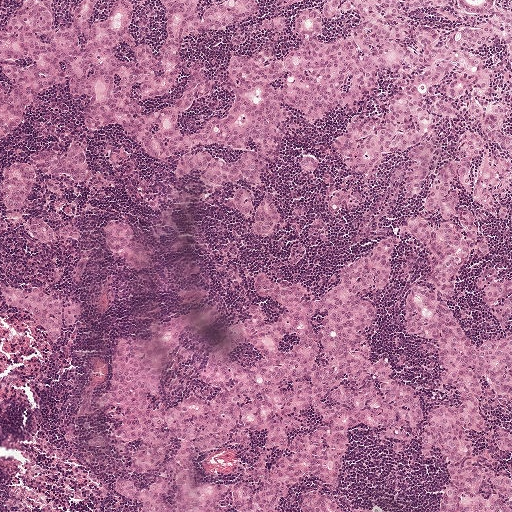
Lymph node section stained with H&E, from a whole-slide image of a breast-cancer sentinel node. Magnification about 5×, about 1 mm across the frame.
Eight metastatic tumour regions, each outlined as a closed clockwise path in crop pixels (x, y), largest first: region 1: (69, 142), (78, 144), (87, 175), (59, 192), (51, 194), (44, 185), (42, 174), (33, 172), (32, 194), (28, 206), (13, 211), (6, 209), (0, 190), (0, 175), (5, 165), (23, 161), (35, 151), (59, 153), (64, 150); region 2: (2, 284), (15, 286), (26, 292), (32, 287), (35, 288), (60, 305), (77, 304), (78, 310), (76, 320), (70, 325), (59, 326), (58, 339), (53, 342), (49, 342), (29, 313), (9, 306), (1, 299), (0, 286); region 3: (117, 221), (126, 227), (131, 233), (130, 240), (139, 243), (150, 253), (151, 267), (143, 271), (140, 271), (108, 252), (103, 237), (104, 224), (107, 222); region 4: (246, 189), (253, 196), (254, 210), (264, 198), (273, 202), (275, 214), (271, 228), (266, 234), (258, 234), (253, 230), (253, 218), (233, 211), (232, 196), (234, 192); region 5: (344, 188), (356, 193), (362, 200), (353, 209), (343, 214), (337, 214), (328, 212), (326, 208), (327, 198), (335, 190); region 6: (34, 217), (48, 225), (53, 231), (54, 240), (45, 243), (38, 243), (31, 238), (22, 225), (23, 220); region 7: (302, 155), (308, 155), (318, 161), (318, 166), (317, 170), (312, 173), (308, 173), (302, 171), (297, 162); region 8: (358, 503), (368, 503), (380, 507), (389, 509), (397, 511), (349, 511), (352, 506).
One more annotated tumour region covers about 50% of the frame and lies across most of its width and height.
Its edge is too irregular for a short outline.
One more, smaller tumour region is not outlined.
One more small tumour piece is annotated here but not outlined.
Tumour covers about 55% of the frame.